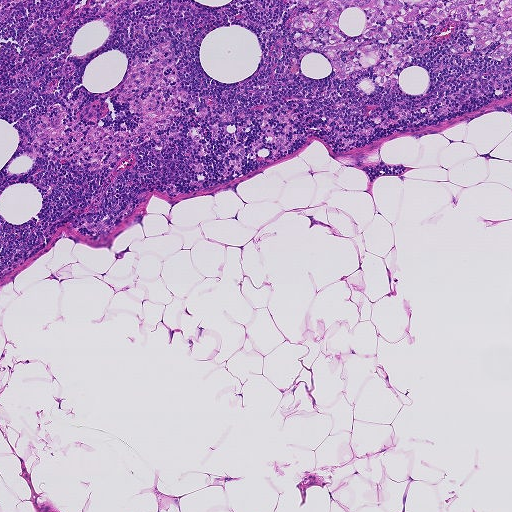
H&E-stained section of a sentinel lymph node (breast cancer), from a whole-slide image, viewed at about 5×: the field is about 0.93 mm across.
Question: Does this lymph node field contain metastatic tumour?
Answer: Yes.
One metastatic tumour region; its boundary, reduced to 40 corners and listed clockwise: (511, 0), (511, 57), (497, 61), (487, 55), (500, 42), (477, 51), (469, 25), (453, 13), (434, 21), (430, 11), (417, 14), (416, 20), (384, 42), (362, 40), (387, 47), (404, 41), (400, 52), (412, 56), (392, 71), (389, 74), (398, 76), (392, 84), (380, 85), (376, 73), (390, 62), (383, 51), (377, 63), (360, 63), (350, 75), (338, 77), (324, 53), (294, 43), (298, 32), (326, 44), (309, 32), (290, 28), (291, 17), (316, 8), (298, 7), (298, 1).
About 5% of this field is tumour.